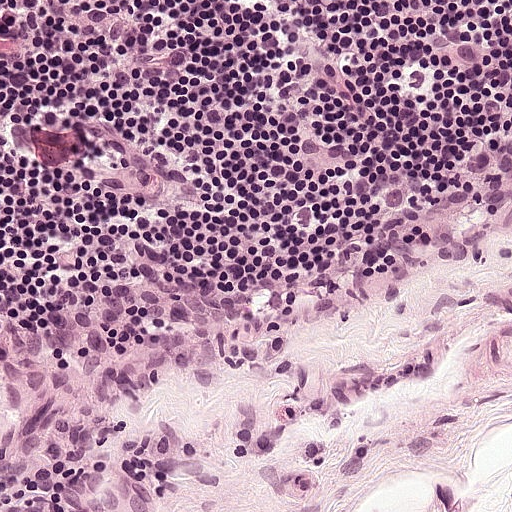
H&E-stained section of a sentinel lymph node (breast cancer), from a whole-slide image, viewed at about 20×: the field is about 0.25 mm across.